This is a crop of a whole-slide image: an H&E-stained breast-cancer sentinel lymph node section at roughly 5× magnification (the crop spans about 1 mm).
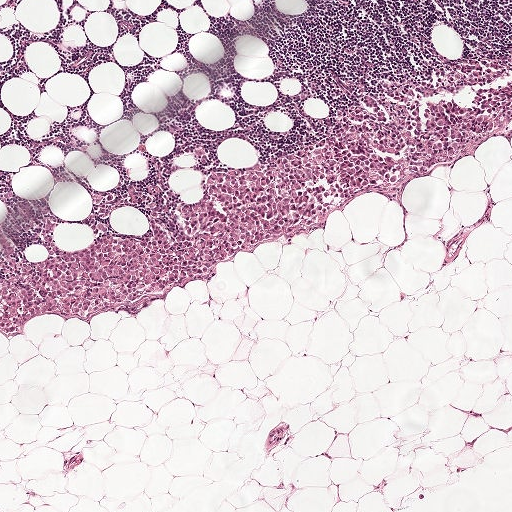
Metastatic tumour is annotated in this field.
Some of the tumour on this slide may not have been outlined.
Tumour region outline (a closed clockwise path, crop pixels): (309, 145), (346, 149), (382, 158), (387, 167), (318, 217), (254, 240), (198, 276), (135, 294), (110, 310), (74, 313), (63, 305), (60, 270), (66, 254), (107, 231), (146, 236), (156, 225), (169, 237), (178, 237), (181, 204), (205, 196), (232, 170).
The annotated tumour makes up about 10% of the crop.